This is a crop of a whole-slide image: an H&E-stained breast-cancer sentinel lymph node section at roughly 2.5× magnification (the crop spans about 2.0 mm).
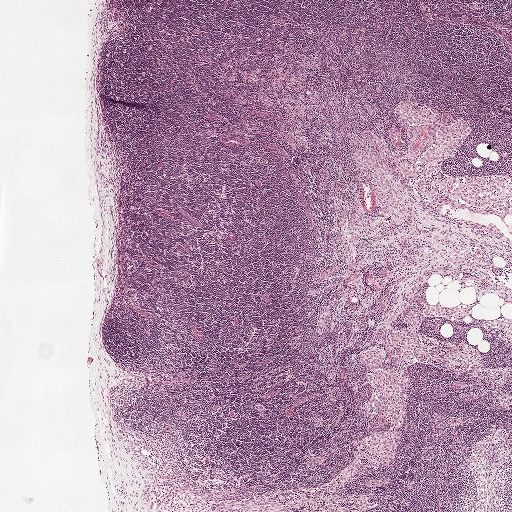
Tumour region outline (a closed clockwise path, crop pixels): (359, 139), (380, 152), (390, 164), (397, 189), (401, 195), (403, 195), (397, 210), (390, 207), (383, 212), (379, 211), (376, 207), (374, 184), (366, 178), (359, 168), (348, 161), (353, 154), (354, 147), (350, 141).
Tumour covers under 5% of the frame.